H&E-stained section of a sentinel lymph node (breast cancer), from a whole-slide image, viewed at about 5×: the field is about 1 mm across.
Question: 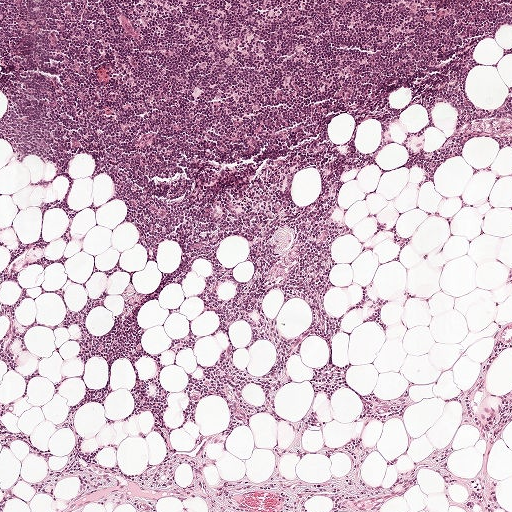
About how much of this crop is taken up by metastatic carcinoma?

Choices:
 (A) about 10% to 20%
 (B) none: no tumour is outlined
 (C) about 50% or more
 (D) about 5% or less
 (E) about 25% to 45%

Answer: (B) none: no tumour is outlined
No metastatic tumour is outlined in this field.